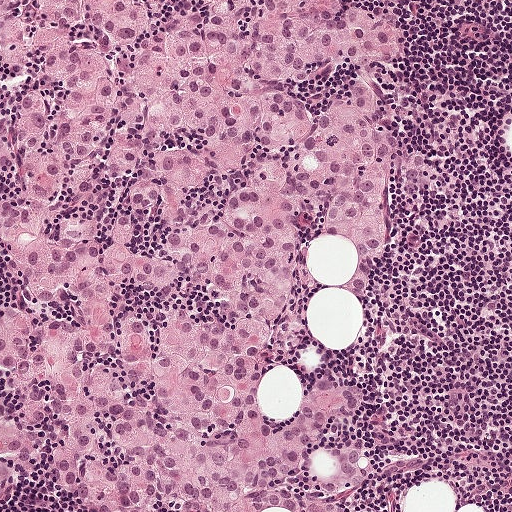
H&E-stained section of a sentinel lymph node (breast cancer), from a whole-slide image, viewed at about 10×: the field is about 0.5 mm across.
Metastatic tumour is annotated in this field.
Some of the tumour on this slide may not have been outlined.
Metastatic tumour outline, simplified to 24 points and listed clockwise in crop pixels (x, y): (0, 0), (391, 0), (400, 56), (366, 68), (378, 126), (435, 171), (419, 201), (388, 180), (364, 305), (292, 268), (272, 337), (302, 388), (333, 375), (365, 394), (321, 439), (364, 451), (365, 484), (289, 482), (342, 511), (98, 511), (54, 468), (70, 426), (55, 413), (6, 501).
About 70% of the image area is annotated as tumour.